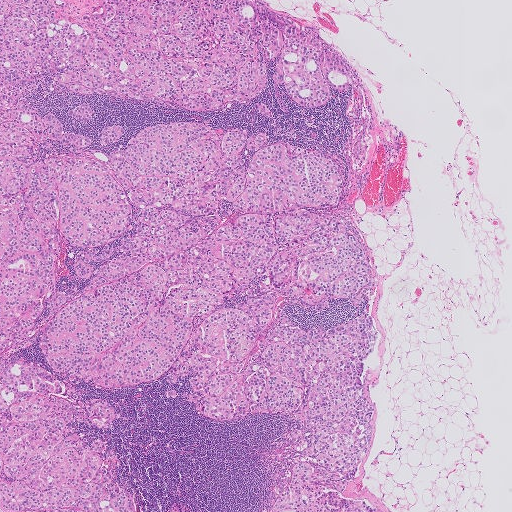
Lymph node section stained with H&E, from a whole-slide image of a breast-cancer sentinel node. Magnification about 2.5×, about 2.0 mm across the frame.
Boundaries of four metastatic tumour regions, simplified and listed clockwise, largest first: region 1: (0, 0), (261, 0), (351, 78), (320, 108), (271, 64), (229, 108), (29, 98), (99, 146), (206, 121), (341, 169), (374, 289), (284, 304), (304, 324), (370, 306), (349, 481), (389, 511), (258, 511), (286, 420), (161, 380), (74, 392), (120, 418), (84, 430), (133, 511), (0, 511); region 2: (116, 121), (126, 127), (121, 140), (108, 145), (100, 145), (97, 137), (103, 125); region 3: (74, 104), (95, 105), (95, 119), (82, 122), (69, 117); region 4: (263, 101), (271, 107), (275, 118), (268, 118), (260, 116), (253, 107), (256, 102).
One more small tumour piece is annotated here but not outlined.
Tumour covers about 60% of the frame.